Image:
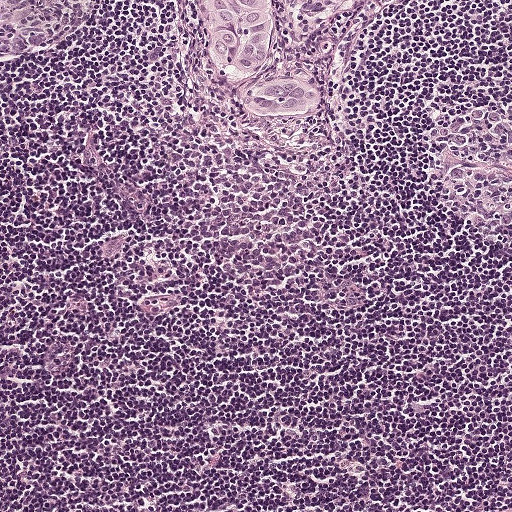
H&E-stained section of a sentinel lymph node (breast cancer), from a whole-slide image, viewed at about 10×: the field is about 0.5 mm across.
Question:
Which parts of this field are metastatic tumour? Answer with the outline of each region, in pixels.
Answer:
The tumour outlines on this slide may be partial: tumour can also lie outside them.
Tumour region outline (a closed clockwise path, crop pixels): (203, 0), (273, 0), (277, 13), (275, 48), (269, 67), (256, 78), (261, 80), (274, 74), (296, 77), (320, 89), (318, 101), (302, 110), (272, 114), (246, 106), (209, 58), (209, 28).
About 5% of the image area is annotated as tumour.